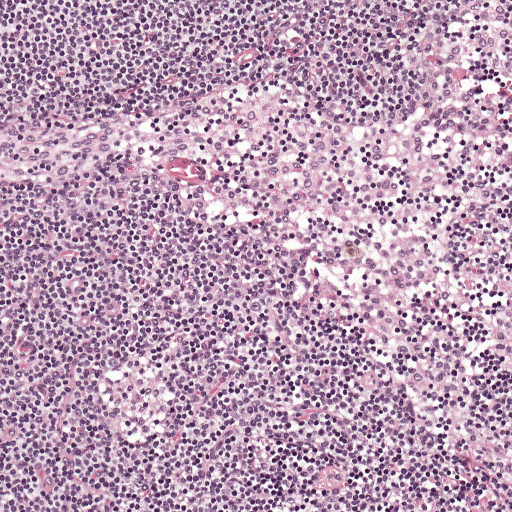
Lymph node section stained with H&E, from a whole-slide image of a breast-cancer sentinel node. Magnification about 10×, about 0.5 mm across the frame.